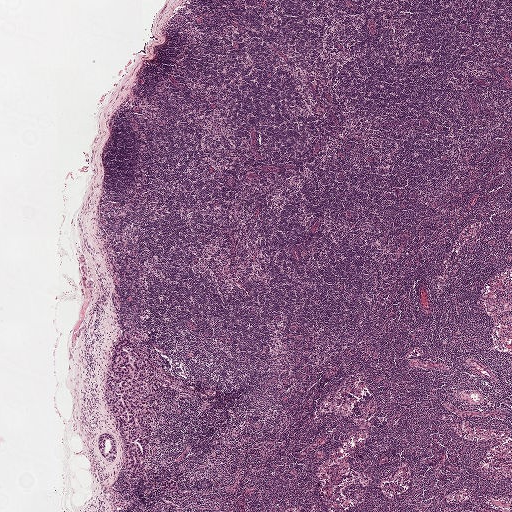
H&E-stained section of a sentinel lymph node (breast cancer), from a whole-slide image, viewed at about 2.5×: the field is about 2.0 mm across.
Question: Which parts of this field are metastatic tumour? Answer with the outline of each region, in pixels.
Answer: Boundaries of three metastatic tumour regions, simplified and listed clockwise, largest first: region 1: (129, 320), (135, 329), (149, 335), (143, 347), (149, 362), (183, 380), (183, 386), (191, 386), (198, 396), (181, 400), (175, 411), (173, 402), (180, 394), (158, 386), (167, 407), (165, 423), (153, 432), (157, 448), (140, 481), (127, 470), (125, 439), (109, 411), (104, 390); region 2: (104, 433), (112, 434), (117, 441), (118, 456), (112, 463), (108, 463), (98, 452), (97, 439), (99, 436); region 3: (164, 479), (169, 479), (178, 482), (181, 491), (177, 493), (168, 493), (165, 492), (163, 488), (159, 485), (160, 482).
Region 2 encloses a non-tumour hole of about 15% of its area.
Tumour covers about 5% of the frame.